Image:
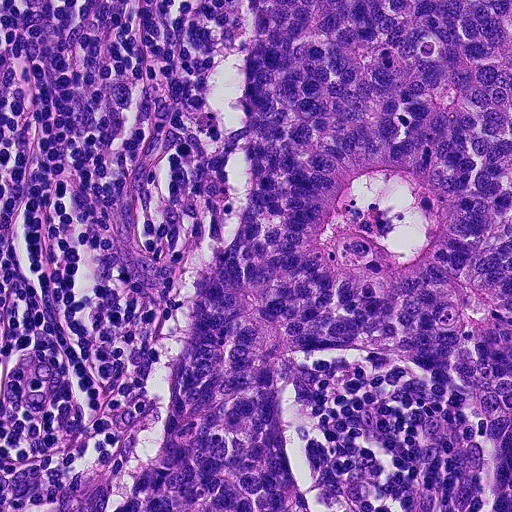
A 0.23-mm field of an H&E-stained sentinel lymph node from a breast-cancer patient (whole-slide image), shown at about 20×.
Question:
Which parts of this field are metastatic tumour?
Answer:
Metastatic tumour outline, simplified to 7 points and listed clockwise in crop pixels (x, y): (236, 0), (511, 0), (511, 511), (63, 511), (142, 420), (226, 230), (239, 194).
Tumour covers about 60% of the frame.